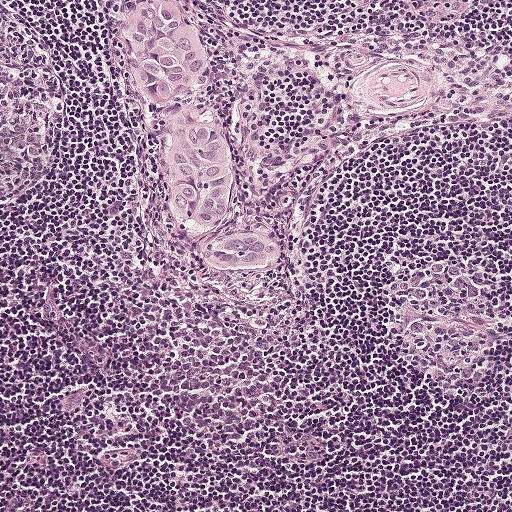
H&E-stained section of a sentinel lymph node (breast cancer), from a whole-slide image, viewed at about 10×: the field is about 0.5 mm across.
This field holds annotated metastatic tumour.
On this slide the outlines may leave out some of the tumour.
The outlined metastatic tumour's edge, as a closed clockwise path of 21 points: (170, 0), (200, 31), (210, 69), (199, 91), (200, 112), (219, 121), (237, 167), (230, 220), (216, 232), (247, 228), (280, 243), (278, 255), (262, 264), (227, 268), (209, 262), (171, 217), (165, 158), (140, 73), (126, 47), (127, 18), (140, 2).
About 5% of the image area is annotated as tumour.